Image:
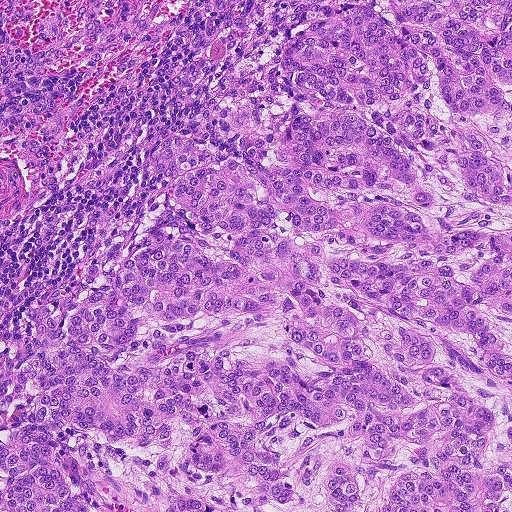
This is a crop of a whole-slide image: an H&E-stained breast-cancer sentinel lymph node section at roughly 10× magnification (the crop spans about 0.46 mm).
Question:
Where is the metastatic tumour in this field?
Answer:
The outlined metastatic tumour's edge, as a closed clockwise path of 22 points: (511, 0), (511, 511), (0, 511), (0, 430), (32, 400), (4, 384), (29, 354), (39, 299), (81, 262), (92, 207), (129, 213), (152, 201), (173, 175), (148, 172), (144, 160), (173, 136), (237, 154), (215, 98), (296, 27), (365, 2), (388, 17), (387, 6).
About 80% of the image area is annotated as tumour.